Question: 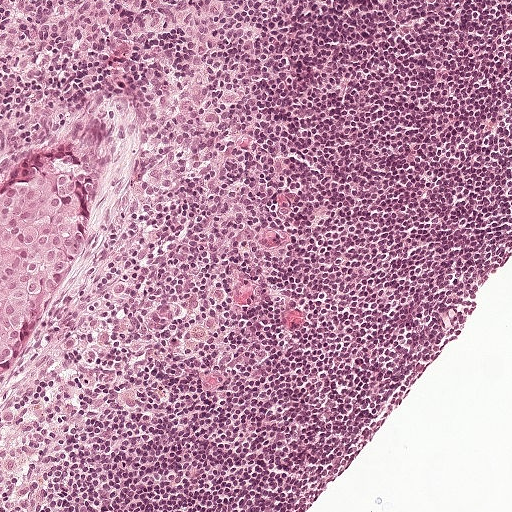
A 0.5-mm field of an H&E-stained sentinel lymph node from a breast-cancer patient (whole-slide image), shown at about 10×.
Estimate the proportion of this field that is metastatic tumour.

Choices:
 (A) none: no tumour is outlined
 (B) about 25% to 45%
 (C) about 10% to 20%
 (D) about 50% or more
 (E) about 5% or less

Answer: (E) about 5% or less
About 5% of the field is tumour.
Metastatic tumour outline, simplified to 11 points and listed clockwise in crop pixels (x, y): (81, 144), (89, 148), (103, 176), (105, 200), (94, 248), (70, 297), (50, 319), (9, 350), (0, 370), (0, 195), (49, 155).